Question: 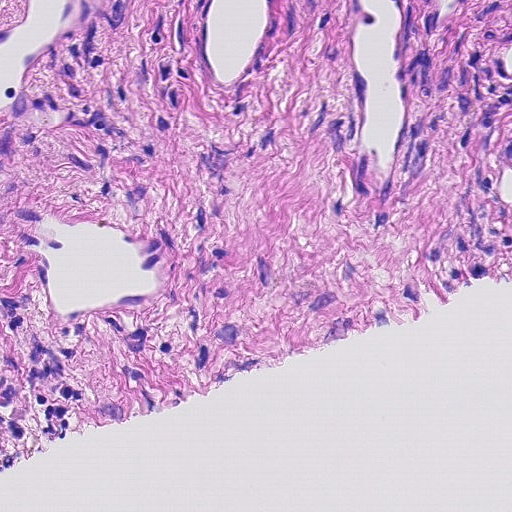
H&E-stained section of a sentinel lymph node (breast cancer), from a whole-slide image, viewed at about 20×: the field is about 0.23 mm across.
Roughly what share of this field is metastatic tumour?

Choices:
 (A) none: no tumour is outlined
 (B) about 25% to 45%
 (C) about 10% to 20%
 (D) about 50% or more
 (E) about 5% or less

Answer: (D) about 50% or more
About 75% of the field is tumour.
One metastatic tumour region; its boundary, reduced to 4 corners and listed clockwise: (0, 0), (511, 0), (511, 278), (0, 469).